H&E-stained section of a sentinel lymph node (breast cancer), from a whole-slide image, viewed at about 10×: the field is about 0.46 mm across.
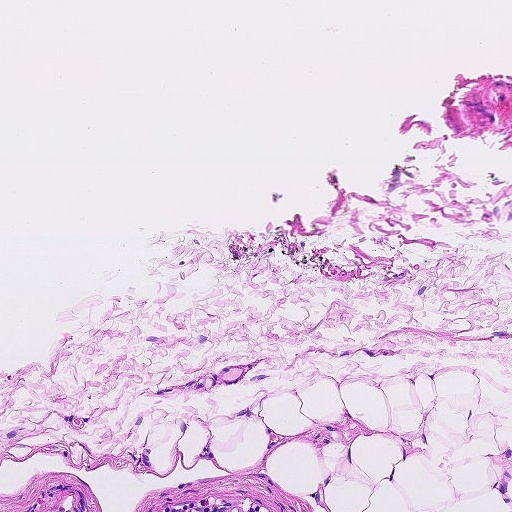
Question: Does this lymph node field contain metastatic tumour?
Answer: No. No metastatic tumour is outlined in this field.